This is a crop of a whole-slide image: an H&E-stained breast-cancer sentinel lymph node section at roughly 20× magnification (the crop spans about 0.25 mm).
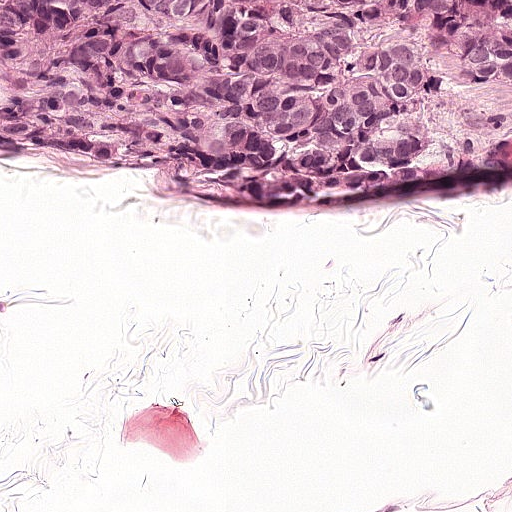
One metastatic tumour region; its boundary, reduced to 9 corners and listed clockwise: (0, 0), (511, 0), (511, 102), (460, 95), (276, 171), (123, 170), (87, 158), (32, 118), (7, 118).
Tumour covers about 30% of the frame.